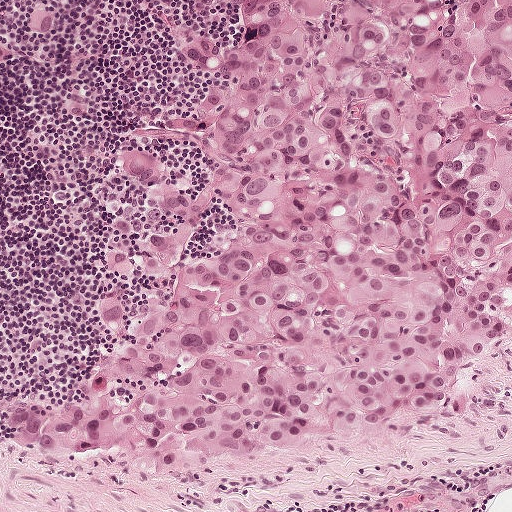
Lymph node section stained with H&E, from a whole-slide image of a breast-cancer sentinel node. Magnification about 10×, about 0.5 mm across the frame.
This field holds annotated metastatic tumour.
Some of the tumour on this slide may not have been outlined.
Metastatic tumour outline, simplified to 24 points and listed clockwise in crop pixels (x, y): (243, 0), (511, 0), (511, 340), (417, 426), (198, 466), (18, 442), (7, 403), (83, 394), (122, 360), (101, 297), (141, 319), (162, 306), (154, 282), (105, 260), (140, 253), (116, 219), (151, 198), (121, 151), (206, 190), (201, 146), (171, 124), (218, 85), (190, 44), (234, 44).
About 60% of the image area is annotated as tumour.